Question: 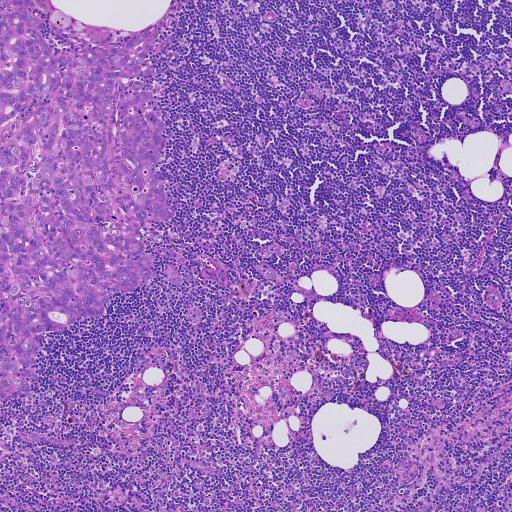
Lymph node section stained with H&E, from a whole-slide image of a breast-cancer sentinel node. Magnification about 5×, about 0.93 mm across the frame.
Estimate the proportion of this field that is metastatic tumour.

Choices:
 (A) none: no tumour is outlined
 (B) about 5% or less
 (C) about 25% to 45%
 (D) about 10% to 20%
 (E) about 50% or more

Answer: (D) about 10% to 20%
About 15% of the field is tumour.
Metastatic tumour outline, simplified to 20 points and listed clockwise in crop pixels (x, y): (0, 0), (29, 0), (55, 56), (155, 37), (131, 89), (156, 90), (154, 111), (167, 125), (155, 168), (175, 212), (141, 230), (154, 263), (150, 282), (106, 291), (95, 319), (35, 334), (40, 378), (26, 380), (25, 391), (0, 394).